Lymph node section stained with H&E, from a whole-slide image of a breast-cancer sentinel node. Magnification about 10×, about 0.5 mm across the frame.
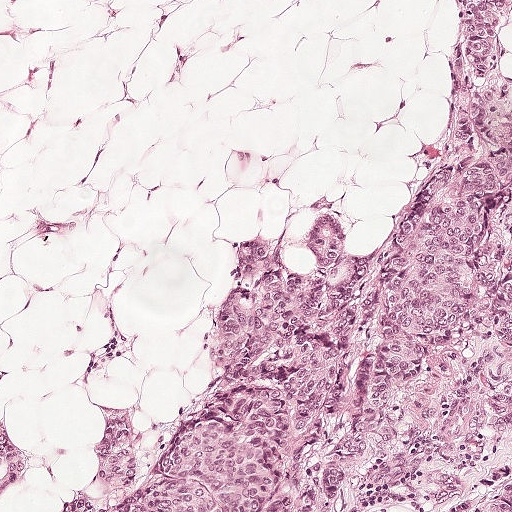
This field holds annotated metastatic tumour.
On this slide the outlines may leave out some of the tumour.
Metastatic tumour outline, simplified to 9 points and listed clockwise in crop pixels (x, y): (434, 0), (511, 0), (511, 511), (0, 511), (0, 404), (108, 356), (194, 340), (316, 196), (381, 143).
About 55% of the image area is annotated as tumour.